H&E-stained section of a sentinel lymph node (breast cancer), from a whole-slide image, viewed at about 5×: the field is about 1 mm across.
Image:
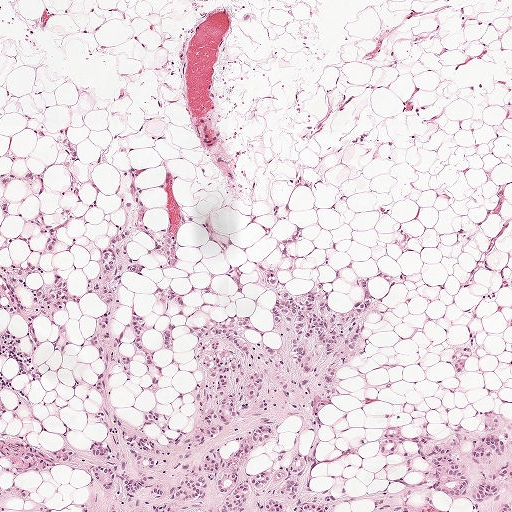
Question:
Does this lymph node field contain metastatic tumour?
Answer:
Yes.
Boundaries of seven metastatic tumour regions, simplified and listed clockwise, largest first: region 1: (122, 200), (176, 236), (178, 261), (128, 241), (144, 272), (122, 280), (112, 330), (135, 309), (164, 376), (150, 394), (145, 361), (114, 367), (125, 419), (148, 404), (190, 429), (190, 329), (207, 319), (247, 315), (263, 337), (246, 341), (278, 347), (254, 280), (294, 224), (302, 237), (278, 274), (289, 290), (318, 282), (345, 309), (372, 282), (367, 347), (314, 448), (331, 511), (0, 511), (0, 437), (52, 452), (106, 437), (100, 352), (82, 343), (106, 308), (84, 282); region 2: (511, 392), (511, 511), (357, 511), (371, 506), (378, 492), (391, 487), (391, 480), (405, 467), (404, 458), (378, 451), (376, 438), (382, 430), (399, 426), (417, 437), (424, 434), (447, 438), (446, 424), (494, 407); region 3: (29, 260), (39, 264), (39, 274), (26, 280), (24, 287), (64, 272), (72, 292), (80, 298), (68, 311), (58, 314), (69, 333), (68, 342), (58, 354), (51, 344), (56, 331), (50, 318), (35, 319), (40, 347), (35, 348), (12, 315), (0, 309), (0, 266); region 4: (0, 331), (16, 334), (22, 350), (28, 353), (33, 363), (38, 365), (41, 370), (40, 383), (33, 392), (23, 400), (18, 419), (13, 418), (15, 400), (12, 393), (4, 389), (0, 391); region 5: (458, 346), (470, 347), (470, 348), (470, 358), (464, 363), (464, 368), (468, 369), (468, 371), (458, 377), (455, 377), (452, 367), (445, 362); region 6: (168, 283), (173, 291), (183, 296), (186, 306), (182, 307), (154, 300), (153, 293), (160, 288), (167, 286); region 7: (169, 323), (174, 324), (176, 329), (173, 334), (174, 350), (166, 354), (162, 354), (163, 342), (160, 331).
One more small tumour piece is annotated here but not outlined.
About 30% of the image area is annotated as tumour.